Lymph node section stained with H&E, from a whole-slide image of a breast-cancer sentinel node. Magnification about 5×, about 1 mm across the frame.
Image:
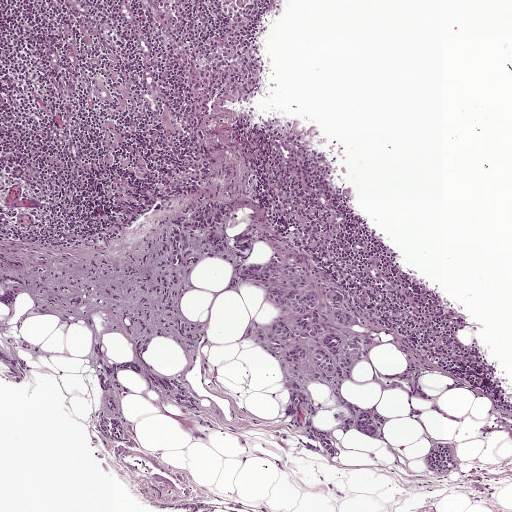
Question:
Which parts of this field are metastatic tumour?
Answer:
Outlines of the eight largest metastatic tumour regions, each a closed clockwise path in crop pixels (x, y), largest first: region 1: (228, 177), (242, 195), (259, 206), (265, 219), (262, 239), (248, 258), (198, 261), (182, 294), (181, 312), (194, 325), (197, 338), (184, 344), (164, 335), (154, 337), (142, 358), (145, 363), (135, 354), (143, 334), (125, 307), (119, 272), (155, 229), (208, 180); region 2: (274, 252), (285, 254), (314, 267), (346, 293), (356, 316), (354, 327), (369, 344), (346, 379), (328, 375), (302, 360), (294, 364), (278, 357), (260, 342), (257, 327), (281, 318), (287, 306), (267, 294), (270, 286), (264, 281), (251, 283), (237, 276), (238, 268), (244, 263), (269, 261); region 3: (94, 341), (100, 341), (105, 348), (104, 359), (113, 362), (134, 361), (145, 365), (145, 374), (125, 369), (118, 375), (116, 384), (111, 392), (104, 392), (98, 386), (93, 355); region 4: (307, 417), (316, 427), (328, 433), (337, 447), (335, 456), (328, 456), (307, 450), (302, 442), (307, 441), (318, 445), (326, 450), (322, 444), (307, 436), (304, 420); region 5: (106, 416), (119, 417), (125, 423), (125, 434), (121, 440), (110, 440), (103, 434), (99, 426), (102, 418); region 6: (355, 410), (374, 414), (380, 425), (375, 436), (356, 429), (354, 424); region 7: (297, 388), (306, 393), (304, 403), (295, 416), (289, 418), (285, 411), (291, 402), (289, 389); region 8: (421, 371), (418, 378), (422, 390), (432, 396), (429, 399), (418, 396), (413, 392), (413, 383), (414, 372).
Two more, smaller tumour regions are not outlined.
About 10% of this field is tumour.